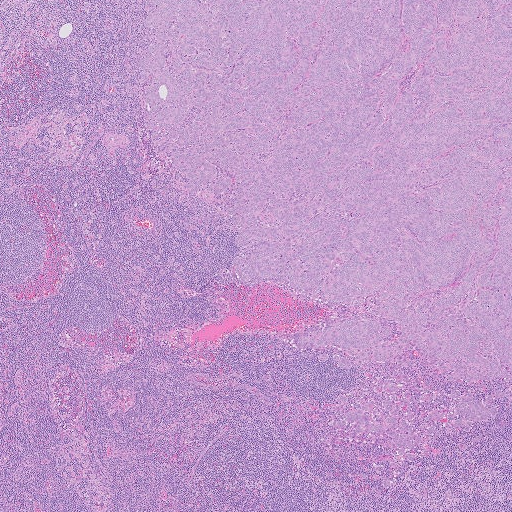
H&E-stained section of a sentinel lymph node (breast cancer), from a whole-slide image, viewed at about 2.5×: the field is about 2.0 mm across.
Tumour region outline (a closed clockwise path, crop pixels): (511, 0), (511, 402), (467, 432), (439, 427), (430, 455), (402, 465), (333, 428), (347, 406), (338, 397), (356, 409), (380, 366), (322, 365), (316, 350), (287, 340), (343, 310), (234, 281), (235, 234), (216, 196), (170, 173), (142, 125), (141, 5).
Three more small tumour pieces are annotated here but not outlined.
About 45% of the image area is annotated as tumour.